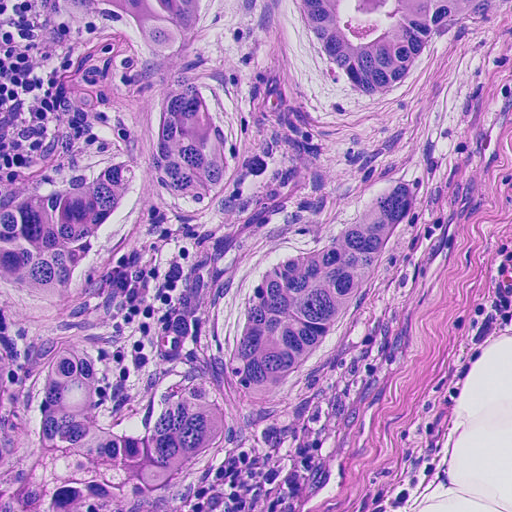
Lymph node section stained with H&E, from a whole-slide image of a breast-cancer sentinel node. Magnification about 20×, about 0.23 mm across the frame.
The outlined metastatic tumour's edge, as a closed clockwise path of 23 points: (43, 0), (505, 0), (359, 114), (308, 97), (272, 32), (230, 191), (198, 219), (151, 194), (106, 266), (100, 415), (138, 432), (271, 251), (376, 182), (418, 176), (419, 217), (310, 386), (158, 485), (0, 511), (59, 329), (0, 286), (0, 191), (145, 121), (127, 38).
Tumour covers about 40% of the frame.